Lymph node section stained with H&E, from a whole-slide image of a breast-cancer sentinel node. Magnification about 5×, about 1 mm across the frame.
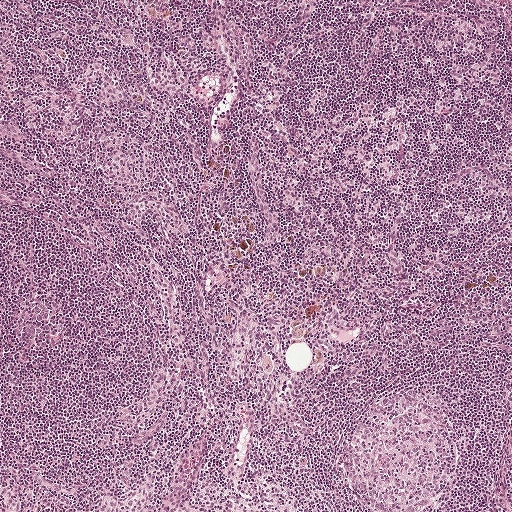
Question: Is there metastatic carcinoma in this field?
Answer: No: no metastatic tumour is outlined anywhere in this field.